Question: 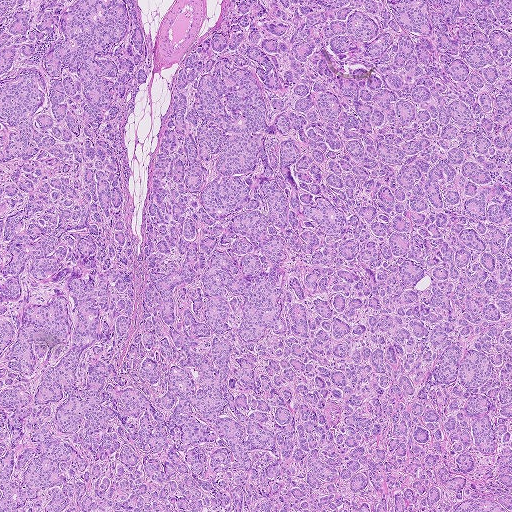
H&E-stained section of a sentinel lymph node (breast cancer), from a whole-slide image, viewed at about 2.5×: the field is about 1.9 mm across.
Roughly what share of this field is metastatic tumour?

Choices:
 (A) about 25% to 45%
 (B) none: no tumour is outlined
 (C) about 10% to 20%
 (D) about 50% or more
 (E) about 5% or less

Answer: (D) about 50% or more
About 95% of the field is tumour.
Tumour region outline (a closed clockwise path, crop pixels): (0, 0), (134, 0), (149, 70), (112, 126), (135, 297), (113, 362), (119, 374), (144, 311), (147, 198), (177, 78), (203, 40), (229, 36), (240, 2), (511, 0), (511, 511), (0, 511).